Lymph node section stained with H&E, from a whole-slide image of a breast-cancer sentinel node. Magnification about 5×, about 0.93 mm across the frame.
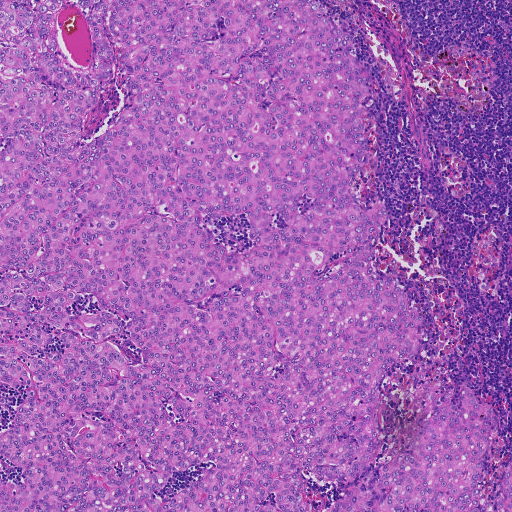
Outlines of two tumour regions, largest first (closed clockwise paths, crop pixels): region 1: (0, 0), (319, 0), (350, 35), (373, 86), (371, 152), (352, 186), (364, 206), (386, 205), (375, 268), (408, 290), (422, 325), (416, 356), (380, 385), (380, 453), (344, 483), (304, 473), (311, 506), (0, 511); region 2: (468, 387), (493, 403), (500, 426), (501, 434), (482, 485), (490, 498), (511, 457), (511, 511), (329, 511), (355, 482), (391, 460), (389, 452), (438, 402), (453, 401), (455, 406).
Tumour covers about 80% of the frame.